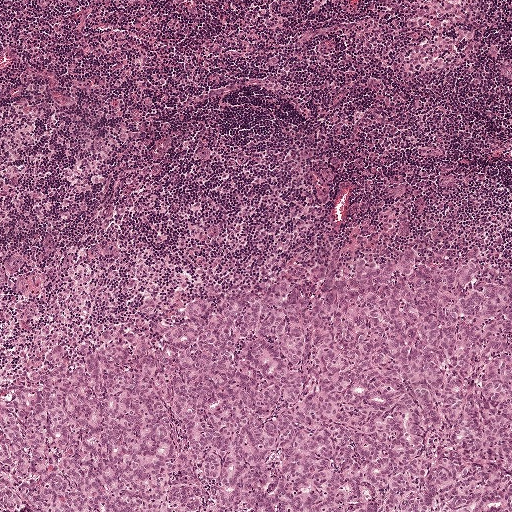
A 1-mm field of an H&E-stained sentinel lymph node from a breast-cancer patient (whole-slide image), shown at about 5×.
One metastatic tumour region; its boundary, reduced to 10 corners and listed clockwise: (408, 254), (436, 269), (506, 274), (511, 511), (0, 511), (0, 391), (138, 313), (178, 315), (297, 268), (353, 270).
The annotated tumour makes up about 40% of the crop.